Image:
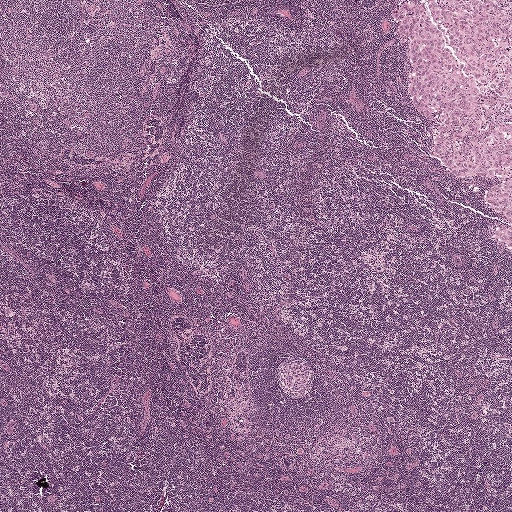
This is a crop of a whole-slide image: an H&E-stained breast-cancer sentinel lymph node section at roughly 2.5× magnification (the crop spans about 2.0 mm).
Question:
Trace the edge of each tumour region in this crop, as (x, y) pixel points.
Answer:
One metastatic tumour region; its boundary, reduced to 15 corners and listed clockwise: (511, 0), (511, 253), (492, 232), (508, 222), (490, 211), (482, 197), (497, 181), (459, 179), (428, 155), (441, 112), (428, 120), (411, 108), (408, 46), (392, 12), (411, 3).
About 5% of the image area is annotated as tumour.